This is a crop of a whole-slide image: an H&E-stained breast-cancer sentinel lymph node section at roughly 20× magnification (the crop spans about 0.25 mm).
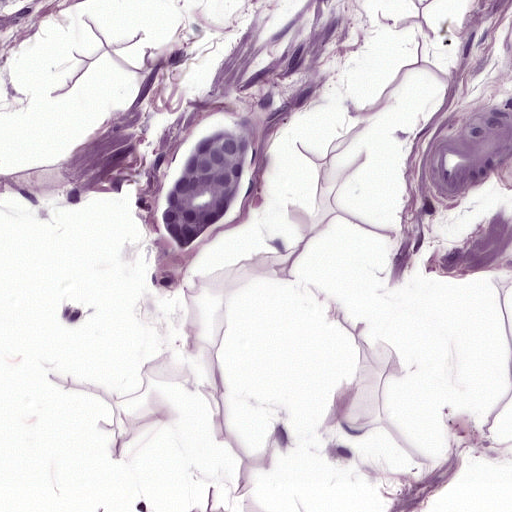
Question: Describe where the metastatic carcinoma lies in this crop.
Answer: Metastatic tumour outline, simplified to 8 points and listed clockwise in crop pixels (x, y): (218, 126), (246, 136), (251, 164), (236, 206), (183, 247), (166, 245), (160, 207), (175, 156).
Tumour covers about 5% of the frame.